Lymph node section stained with H&E, from a whole-slide image of a breast-cancer sentinel node. Magnification about 20×, about 0.25 mm across the frame.
Question: 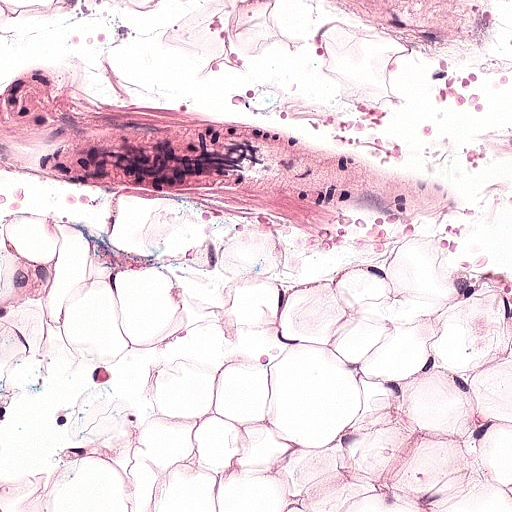
Roughly what share of this field is metastatic tumour?

Choices:
 (A) none: no tumour is outlined
 (B) about 50% or more
 (C) about 10% to 20%
 (D) about 5% or less
 (E) about 25% to 45%

Answer: (A) none: no tumour is outlined
No metastatic tumour is outlined in this field.